Image:
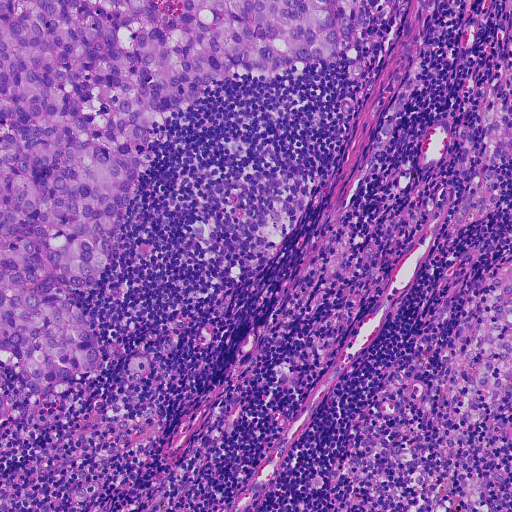
This is a crop of a whole-slide image: an H&E-stained breast-cancer sentinel lymph node section at roughly 10× magnification (the crop spans about 0.46 mm).
Question:
Which parts of this field are metastatic tumour?
Answer:
Two metastatic tumour regions, each outlined as a closed clockwise path in crop pixels (x, y), largest first: region 1: (0, 0), (411, 0), (336, 64), (238, 73), (170, 110), (100, 278), (68, 286), (104, 346), (104, 370), (69, 380), (78, 397), (68, 407), (34, 395), (0, 362); region 2: (0, 376), (18, 396), (12, 406), (13, 418), (11, 426), (4, 436), (0, 436).
Tumour covers about 25% of the frame.